Lymph node section stained with H&E, from a whole-slide image of a breast-cancer sentinel node. Magnification about 2.5×, about 2.0 mm across the frame.
Image:
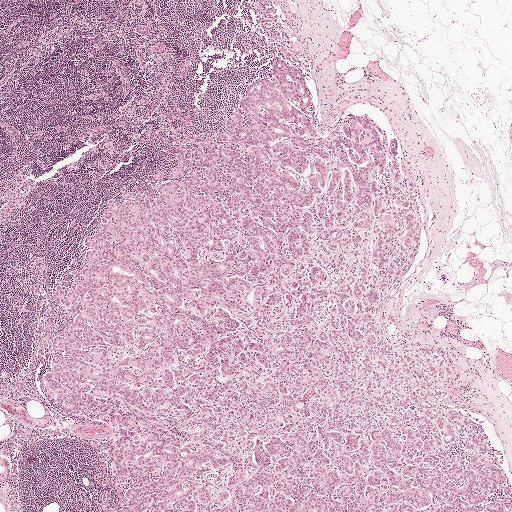
Question:
Which parts of this field are metastatic tumour? Answer with the outline of each region, in pixels.
Answer:
Metastatic tumour outline, simplified to 19 points and listed clockwise in crop pixels (x, y): (294, 63), (318, 136), (360, 116), (397, 141), (420, 236), (380, 326), (437, 353), (432, 401), (479, 420), (511, 511), (94, 511), (118, 500), (117, 427), (40, 386), (70, 314), (50, 298), (107, 204), (158, 199), (152, 175).
About 50% of the image area is annotated as tumour.